Image:
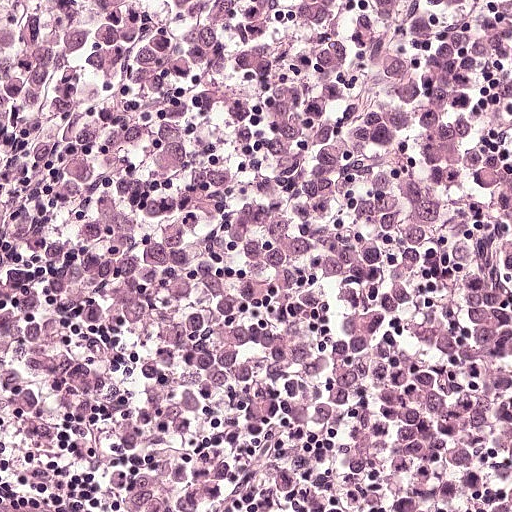
A 0.25-mm field of an H&E-stained sentinel lymph node from a breast-cancer patient (whole-slide image), shown at about 20×.
Question:
Trace the edge of each tumour region in this crop, as (x, y) pixel points.
Answer:
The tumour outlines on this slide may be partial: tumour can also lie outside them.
Tumour region outline (a closed clockwise path, crop pixels): (511, 0), (511, 193), (393, 185), (270, 140), (159, 3).
About 20% of the image area is annotated as tumour.